Question: 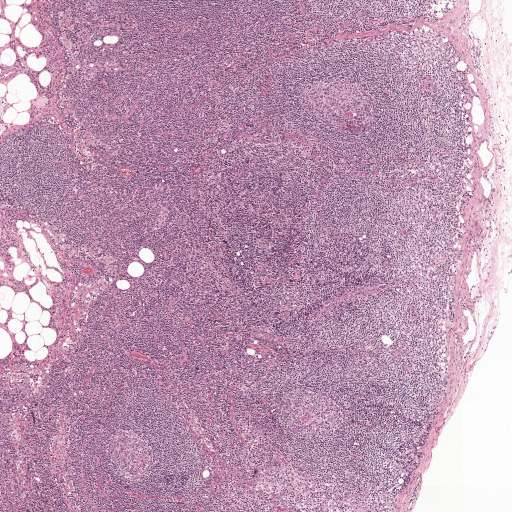
Which magnification is this H&E lymph node field most likely shown at?

Choices:
 (A) about 2.5×
 (B) about 10×
 (C) about 40×
 (D) about 5×
 (E) about 20×

Answer: (A) about 2.5×
H&E-stained section of a sentinel lymph node (breast cancer), from a whole-slide image, viewed at about 2.5×: the field is about 2.0 mm across.